Image:
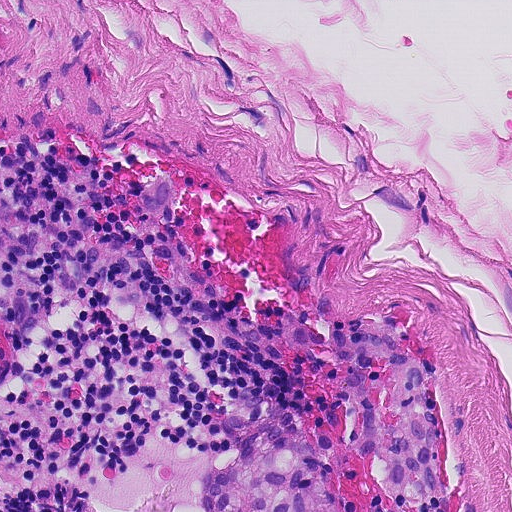
Lymph node section stained with H&E, from a whole-slide image of a breast-cancer sentinel node. Magnification about 20×, about 0.23 mm across the frame.
Question:
Does this lymph node field contain metastatic tumour?
Answer:
Yes.
Metastatic tumour outline, simplified to 7 points and listed clockwise in crop pixels (x, y): (286, 424), (311, 438), (339, 511), (210, 511), (206, 487), (214, 460), (260, 432).
About 5% of this field is tumour.